Image:
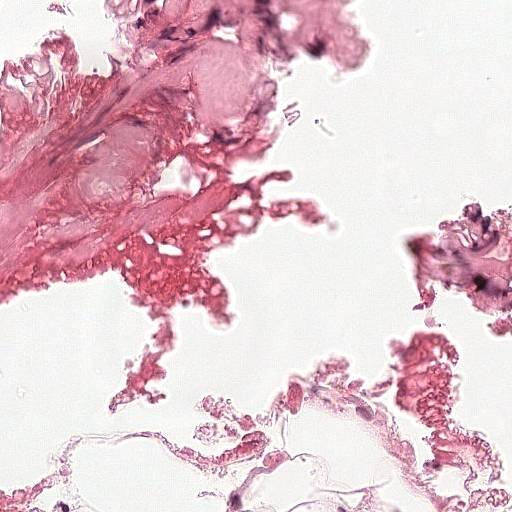
A 0.25-mm field of an H&E-stained sentinel lymph node from a breast-cancer patient (whole-slide image), shown at about 20×.
Question:
Is any metastatic breast cancer visible in this crop?
Answer:
No. No metastatic tumour is outlined in this field.